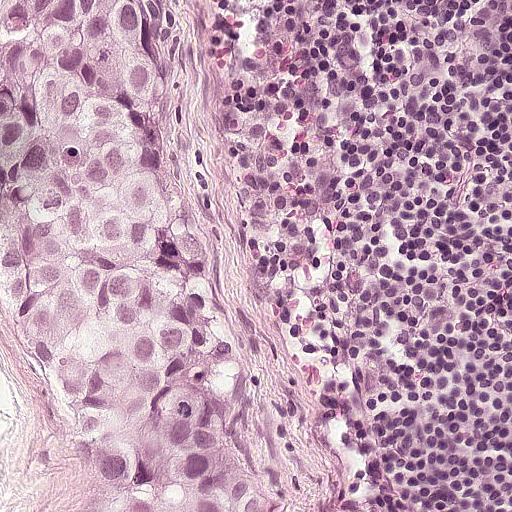
Lymph node section stained with H&E, from a whole-slide image of a breast-cancer sentinel node. Magnification about 20×, about 0.25 mm across the frame.
One metastatic tumour region; its boundary, reduced to 9 corners and listed clockwise: (0, 0), (190, 0), (184, 96), (206, 144), (206, 284), (301, 511), (99, 511), (81, 460), (4, 361).
Tumour covers about 40% of the frame.